Question: 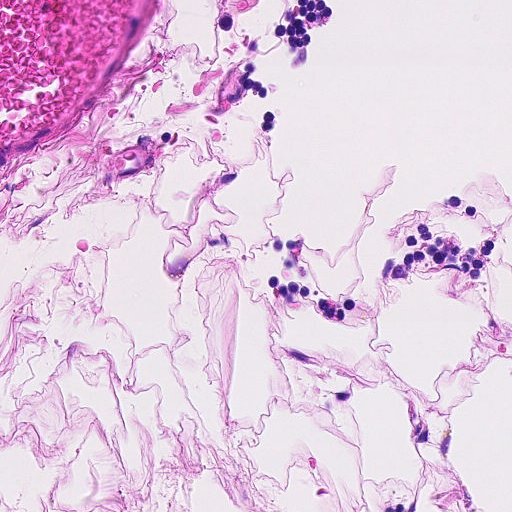
A 0.23-mm field of an H&E-stained sentinel lymph node from a breast-cancer patient (whole-slide image), shown at about 20×.
About how much of this crop is taken up by metastatic carcinoma?

Choices:
 (A) about 50% or more
 (B) about 5% or less
 (C) about 10% to 20%
 (D) none: no tumour is outlined
 (E) about 25% to 45%

Answer: (D) none: no tumour is outlined
No metastatic tumour is outlined in this field.